Image:
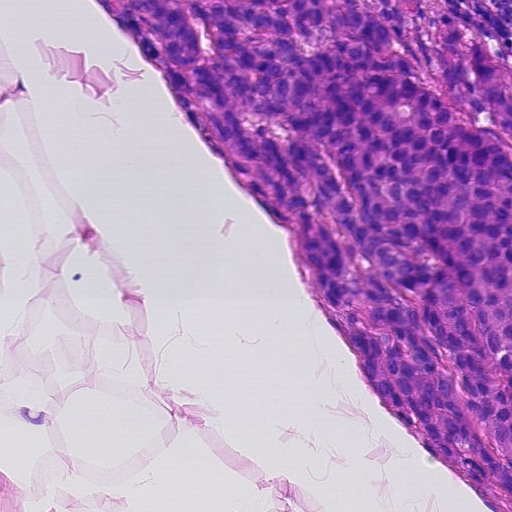
H&E-stained section of a sentinel lymph node (breast cancer), from a whole-slide image, viewed at about 20×: the field is about 0.23 mm across.
Question:
Which parts of this field are metastatic tumour? Answer with the outline of each region, in pixels.
Answer:
The outlined metastatic tumour's edge, as a closed clockwise path of 9 points: (99, 0), (433, 0), (511, 66), (511, 511), (493, 511), (388, 414), (318, 316), (283, 228), (221, 168).
The annotated tumour makes up about 45% of the crop.